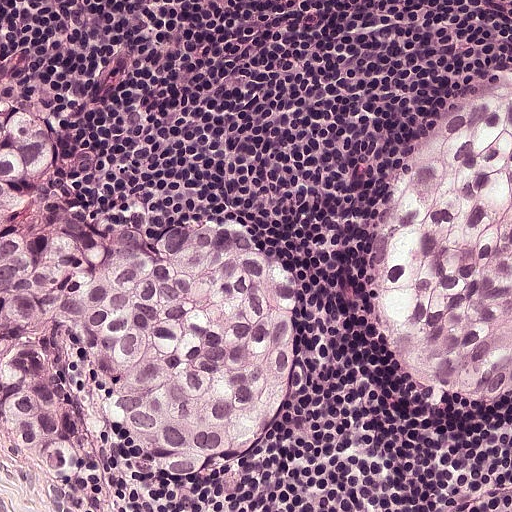
A 0.25-mm field of an H&E-stained sentinel lymph node from a breast-cancer patient (whole-slide image), shown at about 20×.
Question: Describe where the metastatic carcinoma lies in this crop.
Answer: Boundaries of two metastatic tumour regions, simplified and listed clockwise, largest first: region 1: (0, 91), (68, 122), (91, 224), (234, 224), (264, 236), (301, 274), (294, 368), (255, 450), (218, 474), (130, 456), (96, 481), (54, 476), (28, 452), (0, 376); region 2: (511, 62), (511, 393), (448, 410), (384, 366), (374, 274), (398, 181), (422, 150), (446, 87).
About 45% of this field is tumour.